Question: 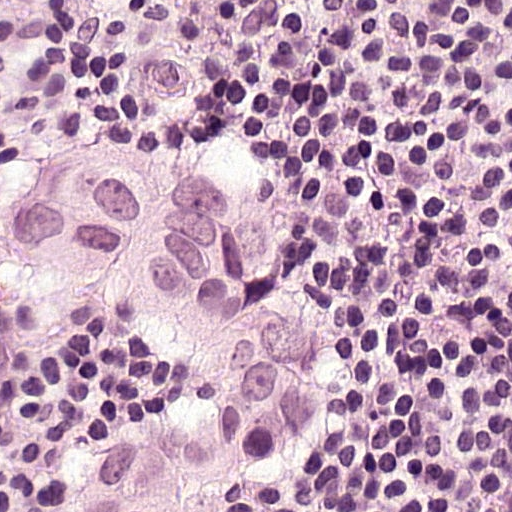
About what magnification does this crop show?

Choices:
 (A) about 20×
 (B) about 2.5×
 (C) about 40×
 (D) about 10×
 (E) about 5×

Answer: (C) about 40×
Lymph node section stained with H&E, from a whole-slide image of a breast-cancer sentinel node. Magnification about 40×, about 0.12 mm across the frame.
The outlined metastatic tumour's edge, as a closed clockwise path of 14 points: (0, 132), (162, 139), (250, 177), (342, 355), (321, 452), (236, 511), (56, 511), (96, 442), (175, 386), (165, 339), (137, 317), (68, 299), (34, 324), (3, 371).
Tumour covers about 35% of the frame.